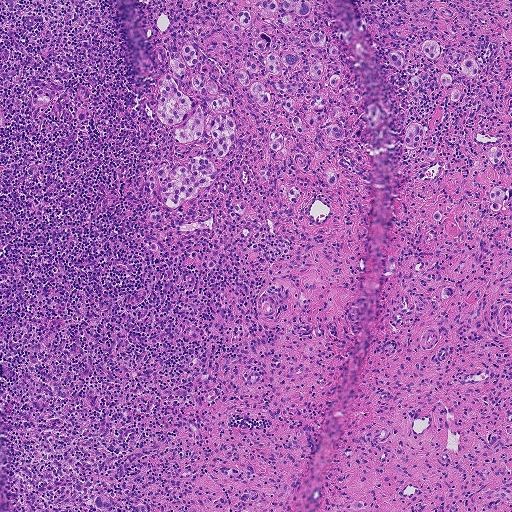
H&E-stained section of a sentinel lymph node (breast cancer), from a whole-slide image, viewed at about 5×: the field is about 0.93 mm across.
The eight largest tumour regions' boundaries, simplified and listed clockwise, largest first: region 1: (188, 44), (198, 61), (187, 66), (185, 75), (205, 77), (230, 98), (235, 133), (224, 159), (212, 153), (212, 139), (200, 141), (218, 178), (195, 198), (169, 208), (159, 198), (149, 200), (144, 187), (160, 163), (174, 166), (174, 127), (155, 114), (157, 84), (172, 74), (167, 56); region 2: (323, 31), (338, 50), (335, 56), (322, 49), (322, 62), (344, 84), (335, 90), (323, 76), (314, 80), (310, 68), (317, 59), (301, 58), (305, 82), (295, 98), (324, 92), (327, 109), (340, 113), (334, 123), (344, 139), (333, 140), (309, 125), (306, 137), (300, 136), (290, 120), (295, 115), (284, 108), (269, 120), (235, 76), (242, 55), (260, 63), (266, 54), (254, 47), (256, 35), (269, 34), (272, 52), (279, 54), (292, 48), (310, 51), (311, 32); region 3: (277, 0), (281, 2), (284, 0), (308, 0), (311, 4), (310, 10), (306, 15), (299, 16), (293, 13), (296, 21), (292, 26), (280, 27), (261, 20), (254, 6), (257, 1); region 4: (410, 122), (422, 126), (427, 138), (426, 144), (437, 146), (437, 158), (432, 162), (427, 159), (422, 154), (425, 148), (422, 146), (421, 140), (419, 146), (413, 149), (407, 148), (403, 142), (405, 129); region 5: (499, 186), (511, 188), (511, 197), (510, 199), (504, 198), (500, 210), (496, 213), (491, 209), (492, 202), (488, 194), (492, 188); region 6: (246, 10), (251, 13), (251, 20), (247, 25), (240, 26), (242, 31), (236, 32), (230, 30), (224, 19), (227, 13), (232, 16), (236, 21), (235, 15), (240, 11); region 7: (426, 39), (439, 42), (440, 49), (439, 55), (434, 58), (428, 58), (423, 54), (422, 43); region 8: (284, 183), (286, 189), (298, 185), (302, 188), (302, 195), (300, 201), (294, 203), (286, 194), (283, 196), (279, 193), (278, 187).
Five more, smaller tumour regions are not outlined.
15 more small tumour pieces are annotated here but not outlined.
About 10% of the image area is annotated as tumour.